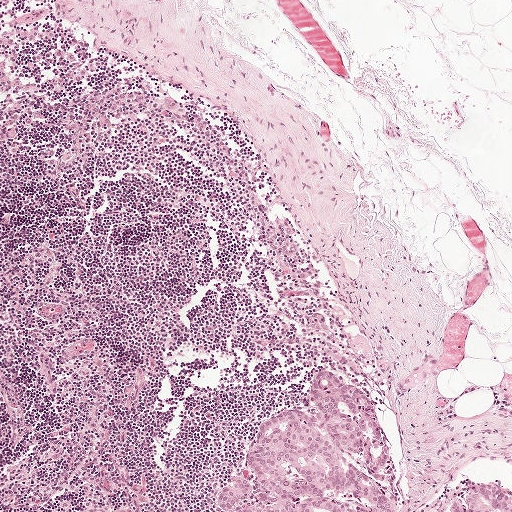
This is a crop of a whole-slide image: an H&E-stained breast-cancer sentinel lymph node section at roughly 5× magnification (the crop spans about 1 mm).
Boundaries of two metastatic tumour regions, simplified and listed clockwise, largest first: region 1: (330, 372), (356, 380), (376, 416), (396, 468), (395, 511), (214, 510), (242, 466), (253, 429), (281, 412), (311, 412), (308, 396), (316, 376); region 2: (478, 485), (491, 485), (511, 495), (511, 511), (446, 511), (453, 507), (458, 496).
The annotated tumour makes up about 5% of the crop.